Question: 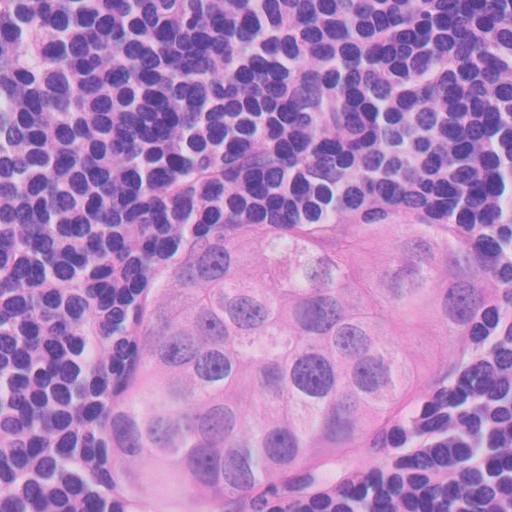
At roughly what magnification is this field shown?

Choices:
 (A) about 5×
 (B) about 20×
 (C) about 10×
 (D) about 2.5×
 (E) about 40×

Answer: (E) about 40×
Lymph node section stained with H&E, from a whole-slide image of a breast-cancer sentinel node. Magnification about 40×, about 0.13 mm across the frame.
Four metastatic tumour regions, each outlined as a closed clockwise path in crop pixels (x, y), largest first: region 1: (371, 149), (511, 227), (511, 308), (453, 448), (305, 511), (109, 511), (62, 405), (159, 203); region 2: (0, 0), (37, 0), (34, 111), (0, 121); region 3: (511, 461), (511, 511), (381, 511); region 4: (0, 444), (69, 511), (0, 511).
About 50% of this field is tumour.